Lymph node section stained with H&E, from a whole-slide image of a breast-cancer sentinel node. Magnification about 5×, about 1 mm across the frame.
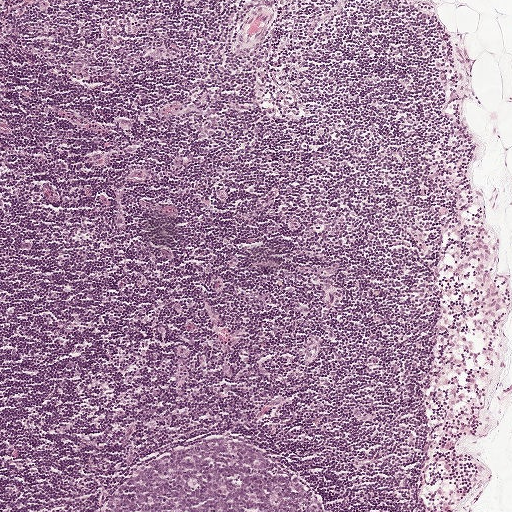
Question: Does this lymph node field contain metastatic tumour?
Answer: No, this field holds no outlined metastasis.